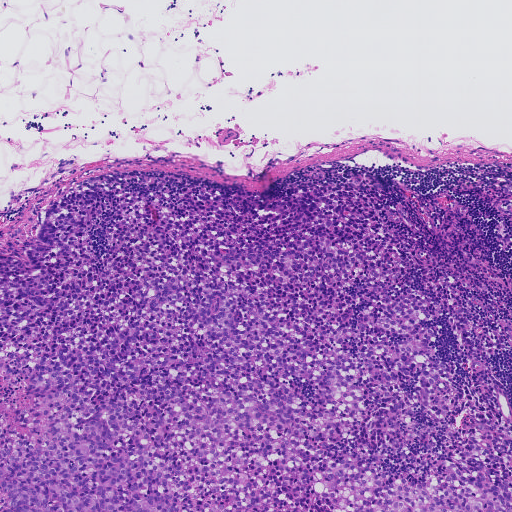
This is a crop of a whole-slide image: an H&E-stained breast-cancer sentinel lymph node section at roughly 5× magnification (the crop spans about 0.93 mm).
Outlines of two tumour regions, largest first (closed clockwise paths, crop pixels): region 1: (354, 184), (397, 239), (397, 295), (438, 300), (422, 324), (466, 404), (452, 426), (417, 403), (407, 456), (377, 413), (322, 470), (421, 482), (480, 421), (511, 438), (511, 511), (0, 511), (0, 255), (74, 191), (107, 194), (100, 258), (128, 192), (179, 213), (190, 186), (261, 207); region 2: (346, 169), (359, 170), (381, 183), (388, 195), (381, 204), (373, 202), (366, 194), (365, 187), (349, 182), (342, 175).
Tumour covers about 50% of the frame.